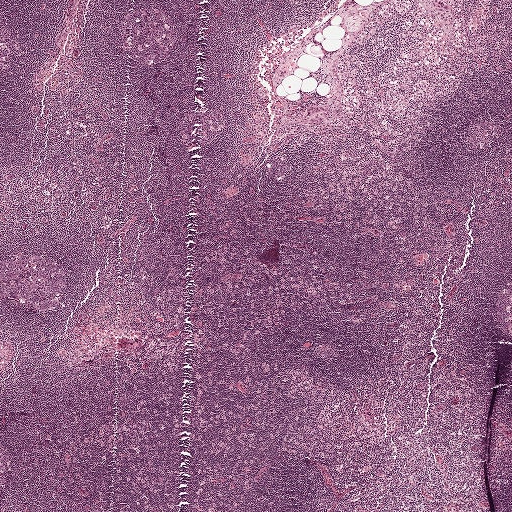
Lymph node section stained with H&E, from a whole-slide image of a breast-cancer sentinel node. Magnification about 2.5×, about 2.0 mm across the frame.
Outlines of two tumour regions, largest first (closed clockwise paths, crop pixels): region 1: (442, 0), (451, 7), (452, 17), (450, 25), (444, 26), (437, 22), (429, 7), (430, 1); region 2: (308, 107), (318, 107), (328, 109), (329, 111), (329, 118), (317, 125), (304, 123), (302, 118).
Tumour covers under 5% of the frame.